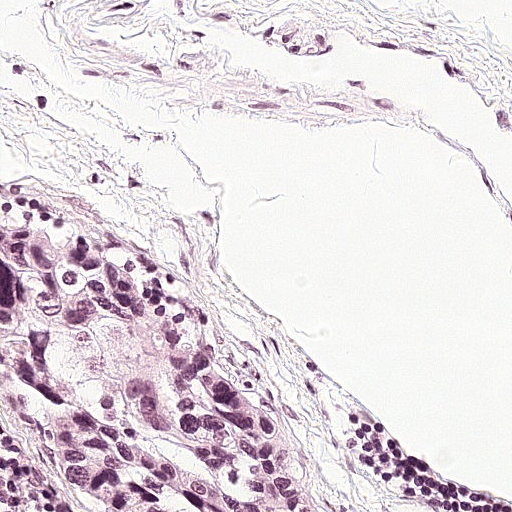
Lymph node section stained with H&E, from a whole-slide image of a breast-cancer sentinel node. Magnification about 20×, about 0.25 mm across the frame.
Question: Which parts of this field are metastatic tumour? Answer with the outline of each region, in pixels.
Answer: Tumour region outline (a closed clockwise path, crop pixels): (0, 221), (135, 268), (165, 306), (210, 336), (246, 392), (285, 416), (294, 466), (319, 491), (320, 511), (92, 506), (39, 408), (0, 379).
Tumour covers about 20% of the frame.